Question: 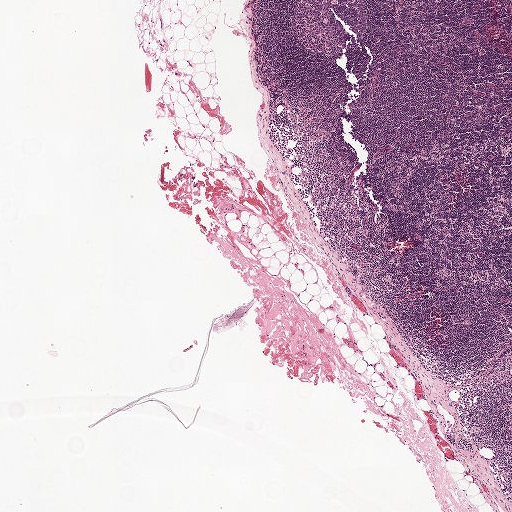
Which magnification is this H&E lymph node field most likely shown at?

Choices:
 (A) about 10×
 (B) about 5×
 (C) about 40×
 (D) about 20×
 (E) about 2.5×

Answer: (E) about 2.5×
Lymph node section stained with H&E, from a whole-slide image of a breast-cancer sentinel node. Magnification about 2.5×, about 2.0 mm across the frame.